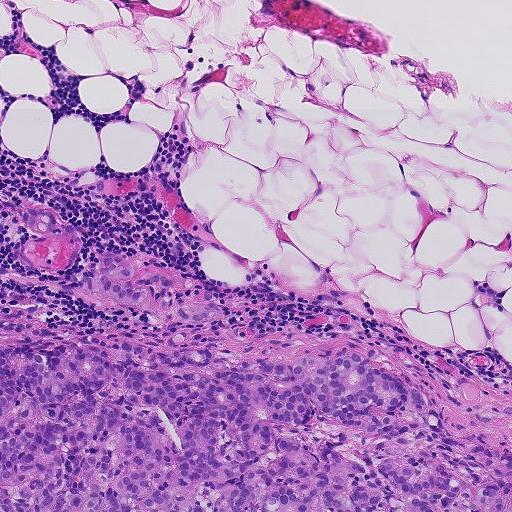
H&E-stained section of a sentinel lymph node (breast cancer), from a whole-slide image, viewed at about 10×: the field is about 0.46 mm across.
Question: Trace the edge of each tumour region in this crop, as (x, y) pixel points.
Answer: Outlines of two tumour regions, largest first (closed clockwise paths, crop pixels): region 1: (0, 320), (76, 340), (228, 346), (244, 360), (291, 364), (376, 348), (372, 365), (427, 389), (460, 439), (511, 447), (511, 511), (0, 511); region 2: (92, 250), (165, 268), (204, 284), (204, 292), (152, 287), (154, 298), (164, 296), (173, 307), (200, 302), (224, 310), (215, 323), (194, 326), (174, 324), (136, 308), (95, 311), (79, 300), (71, 288), (94, 275), (97, 264).
About 30% of the image area is annotated as tumour.